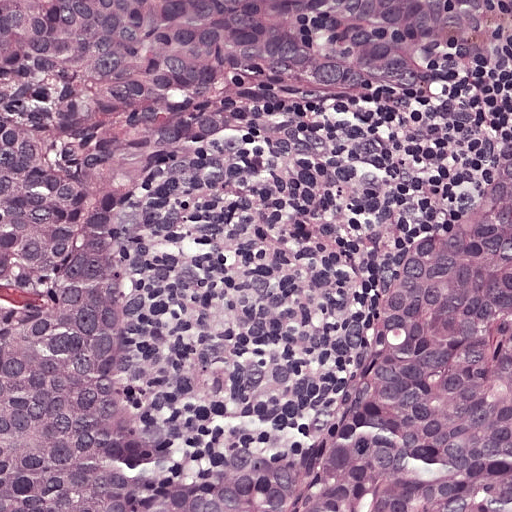
Lymph node section stained with H&E, from a whole-slide image of a breast-cancer sentinel node. Magnification about 20×, about 0.25 mm across the frame.
Metastatic tumour outline, simplified to 19 points and listed clockwise in crop pixels (x, y): (0, 0), (492, 0), (506, 15), (504, 52), (450, 95), (293, 110), (208, 134), (145, 195), (135, 376), (187, 446), (234, 450), (302, 432), (335, 386), (366, 289), (405, 228), (479, 152), (511, 134), (511, 511), (0, 511).
About 70% of the image area is annotated as tumour.